Image:
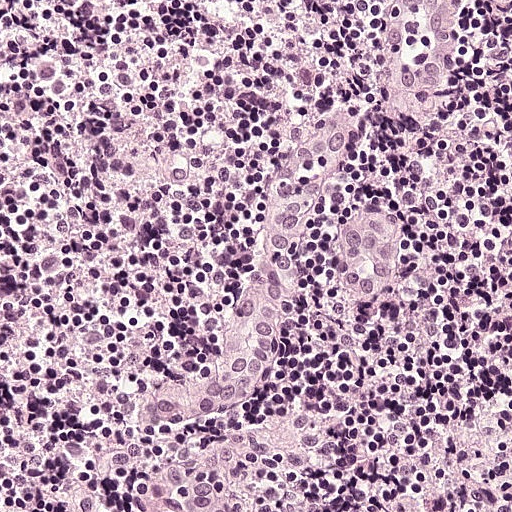
Lymph node section stained with H&E, from a whole-slide image of a breast-cancer sentinel node. Magnification about 20×, about 0.25 mm across the frame.
Question:
Is there metastatic carcinoma in this field?
Answer:
No: no metastatic tumour is outlined anywhere in this field.